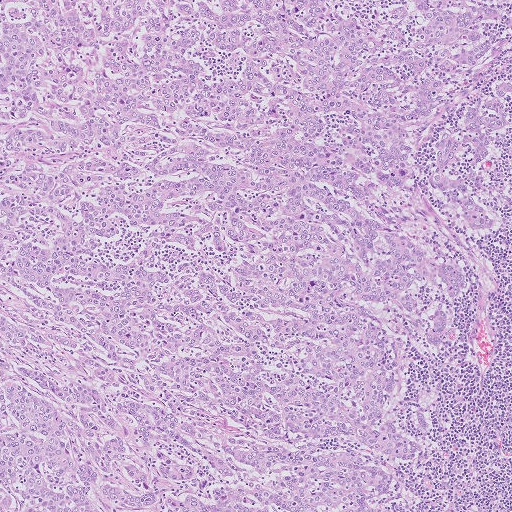
H&E-stained section of a sentinel lymph node (breast cancer), from a whole-slide image, viewed at about 5×: the field is about 1.0 mm across.
Question: Describe where the metastatic carcinoma lies in this crop.
Answer: One metastatic tumour region; its boundary, reduced to 8 corners and listed clockwise: (0, 0), (511, 0), (511, 246), (478, 305), (422, 365), (453, 480), (429, 511), (0, 511).
About 95% of this field is tumour.